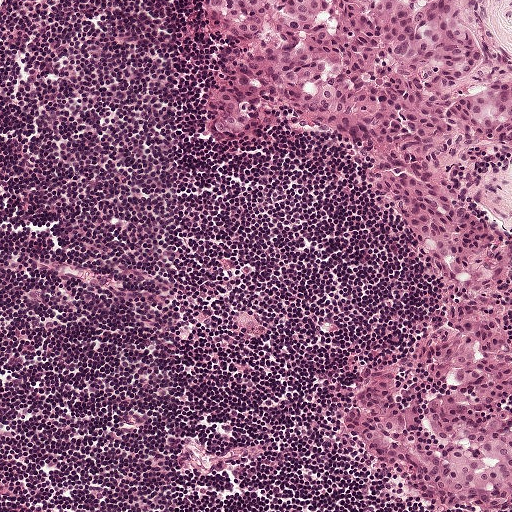
A 0.5-mm field of an H&E-stained sentinel lymph node from a breast-cancer patient (whole-slide image), shown at about 10×.
Tumour region outline (a closed clockwise path, crop pixels): (476, 0), (472, 18), (511, 76), (511, 140), (467, 152), (464, 178), (511, 280), (511, 511), (446, 511), (344, 447), (344, 406), (363, 382), (432, 338), (440, 300), (414, 238), (340, 144), (292, 132), (203, 140), (209, 79), (231, 50), (196, 1).
About 30% of the image area is annotated as tumour.